Question: 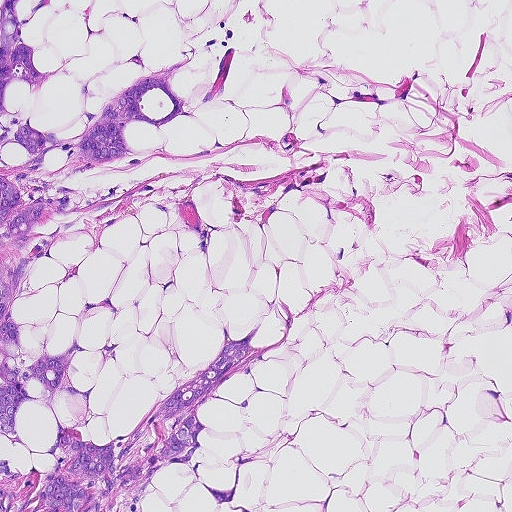
H&E-stained section of a sentinel lymph node (breast cancer), from a whole-slide image, viewed at about 10×: the field is about 0.46 mm across.
Estimate the proportion of this field that is metastatic tumour.

Choices:
 (A) about 50% or more
 (B) none: no tumour is outlined
 (C) about 25% to 45%
 (D) about 5% or less
 (E) about 10% to 20%

Answer: (E) about 10% to 20%
About 15% of the field is tumour.
Outlines of two tumour regions, largest first (closed clockwise paths, crop pixels): region 1: (17, 0), (33, 64), (54, 73), (30, 94), (29, 84), (11, 83), (5, 105), (21, 123), (72, 140), (160, 71), (183, 102), (183, 115), (160, 127), (132, 122), (124, 131), (141, 155), (91, 170), (50, 151), (23, 180), (74, 192), (32, 231), (57, 238), (10, 312), (28, 356), (64, 354), (78, 337), (88, 350), (72, 359), (71, 383), (94, 387), (88, 402), (33, 380), (28, 392), (40, 403), (29, 401), (15, 419), (26, 446), (4, 437), (0, 6); region 2: (222, 324), (238, 339), (258, 324), (250, 344), (268, 349), (262, 362), (203, 404), (197, 414), (206, 426), (198, 435), (202, 446), (189, 464), (166, 468), (107, 508), (0, 511), (0, 459), (24, 472), (49, 472), (57, 417), (83, 431), (82, 440), (102, 445), (124, 437), (212, 362).